Lymph node section stained with H&E, from a whole-slide image of a breast-cancer sentinel node. Magnification about 2.5×, about 2.0 mm across the frame.
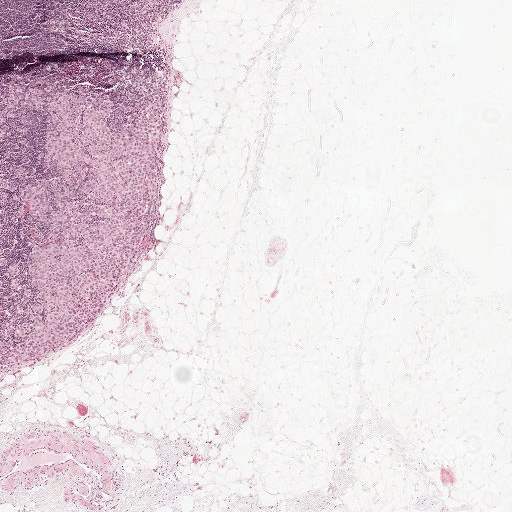
Question: Which parts of this field are metastatic tumour?
Answer: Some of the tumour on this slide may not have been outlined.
Tumour region outline (a closed clockwise path, crop pixels): (164, 84), (160, 181), (143, 254), (87, 336), (0, 374), (0, 91), (63, 85), (123, 105), (139, 87).
The annotated tumour makes up about 15% of the crop.